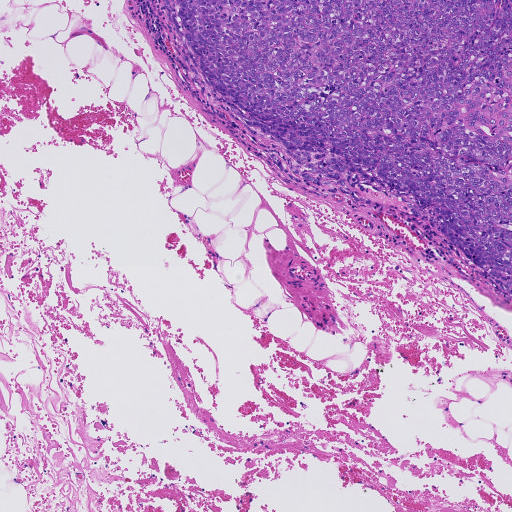
A 0.93-mm field of an H&E-stained sentinel lymph node from a breast-cancer patient (whole-slide image), shown at about 5×.
The outlined metastatic tumour's edge, as a closed clockwise path of 6 points: (511, 0), (511, 301), (433, 229), (288, 179), (191, 80), (160, 2).
About 25% of this field is tumour.